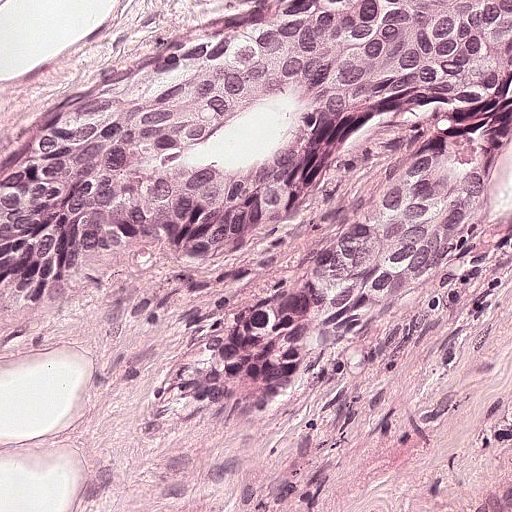
This is a crop of a whole-slide image: an H&E-stained breast-cancer sentinel lymph node section at roughly 20× magnification (the crop spans about 0.25 mm).
Question: Trace the edge of each tumour region in this crop, as (x, y) pixel points.
Answer: Metastatic tumour outline, simplified to 23 points and listed clockwise in crop pixels (x, y): (511, 0), (511, 171), (482, 222), (312, 388), (262, 410), (187, 418), (170, 376), (192, 341), (273, 290), (373, 190), (442, 146), (453, 116), (406, 98), (360, 119), (287, 222), (220, 277), (100, 277), (40, 322), (0, 313), (0, 164), (72, 102), (170, 74), (281, 5).
Tumour covers about 50% of the frame.